Lymph node section stained with H&E, from a whole-slide image of a breast-cancer sentinel node. Magnification about 10×, about 0.46 mm across the frame.
Question: 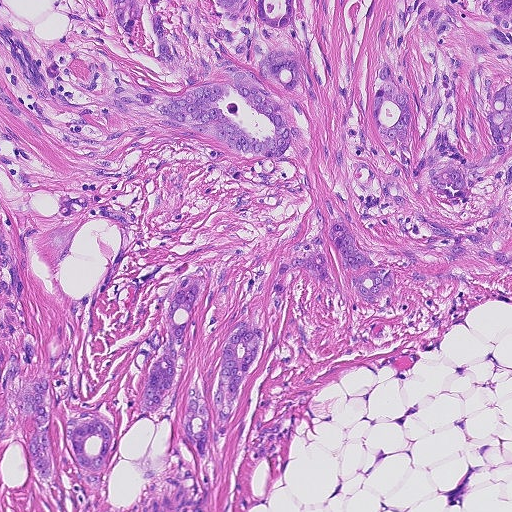
Roughly what share of this field is metastatic tumour?

Choices:
 (A) none: no tumour is outlined
 (B) about 50% or more
 (C) about 25% to 45%
 (D) about 5% or less
 (E) about 10% to 20%

Answer: (C) about 25% to 45%
About 30% of the field is tumour.
Outlines of six tumour regions, largest first (closed clockwise paths, crop pixels): region 1: (413, 0), (511, 0), (511, 259), (418, 272), (363, 298), (328, 245), (325, 257), (340, 298), (292, 266), (275, 315), (277, 279), (292, 248), (323, 235), (325, 246), (341, 217), (372, 253), (397, 255), (424, 241), (376, 192), (390, 160), (369, 104), (379, 66); region 2: (109, 0), (302, 0), (299, 25), (262, 24), (260, 35), (300, 58), (298, 90), (278, 96), (302, 135), (286, 156), (231, 150), (98, 107), (56, 118), (39, 137), (4, 108), (0, 79), (20, 106), (52, 116), (95, 100), (107, 70), (162, 96), (186, 94), (176, 72), (134, 54); region 3: (242, 324), (254, 324), (263, 333), (260, 356), (236, 396), (218, 458), (208, 436), (202, 464), (188, 446), (180, 424), (196, 364), (211, 408), (218, 384), (224, 340); region 4: (32, 340), (47, 373), (49, 385), (48, 447), (53, 471), (46, 480), (37, 474), (28, 452), (32, 420), (21, 415), (0, 437), (0, 388), (4, 374), (21, 358), (21, 345); region 5: (191, 274), (201, 279), (201, 290), (186, 334), (183, 371), (174, 392), (159, 411), (148, 412), (139, 404), (140, 380), (150, 358), (165, 340), (164, 312), (168, 300), (180, 280); region 6: (80, 412), (93, 412), (105, 415), (110, 426), (111, 437), (102, 472), (90, 474), (81, 468), (64, 436), (63, 428), (70, 419).